Lymph node section stained with H&E, from a whole-slide image of a breast-cancer sentinel node. Magnification about 20×, about 0.25 mm across the frame.
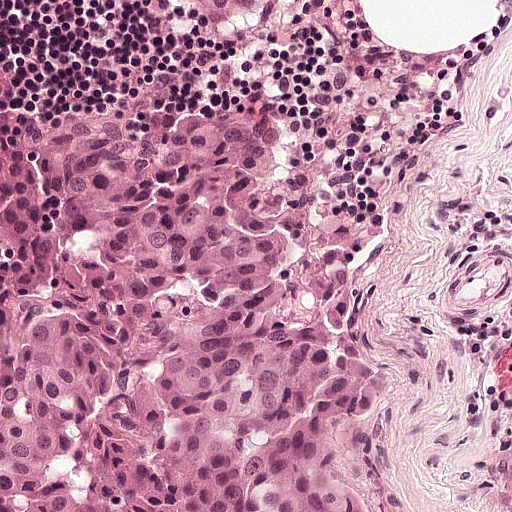
Outlines of two tumour regions, largest first (closed clockwise paths, crop pixels): region 1: (116, 102), (212, 104), (236, 120), (390, 370), (392, 398), (358, 453), (380, 506), (0, 511), (0, 148); region 2: (169, 0), (295, 0), (280, 14), (272, 15), (260, 22), (250, 22), (240, 27), (218, 28), (207, 28), (203, 26), (184, 20), (172, 7).
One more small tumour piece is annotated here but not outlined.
Tumour covers about 50% of the frame.